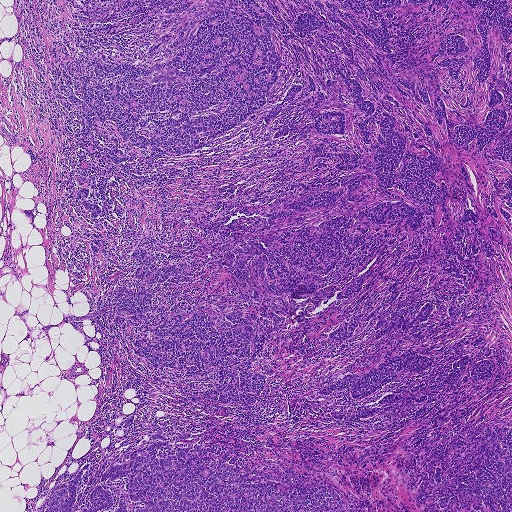
H&E-stained section of a sentinel lymph node (breast cancer), from a whole-slide image, viewed at about 2.5×: the field is about 1.9 mm across.
Boundaries of four metastatic tumour regions, simplified and listed clockwise, largest first: region 1: (61, 0), (511, 0), (511, 232), (454, 334), (502, 351), (492, 379), (341, 421), (345, 391), (312, 393), (348, 356), (315, 335), (267, 342), (247, 407), (131, 351), (137, 246), (222, 247), (305, 196), (311, 137), (91, 169), (92, 254), (57, 57), (138, 61), (160, 21); region 2: (157, 432), (187, 432), (205, 446), (242, 456), (286, 485), (332, 486), (351, 511), (33, 511), (53, 479), (87, 464), (91, 470), (87, 494), (105, 466); region 3: (511, 424), (511, 511), (479, 511), (483, 505), (478, 497), (470, 497), (461, 499), (447, 509), (438, 510), (436, 502), (449, 490), (456, 474), (480, 438), (494, 427); region 4: (131, 414), (135, 415), (135, 420), (127, 426), (120, 426), (116, 423), (123, 417).
About 60% of this field is tumour.